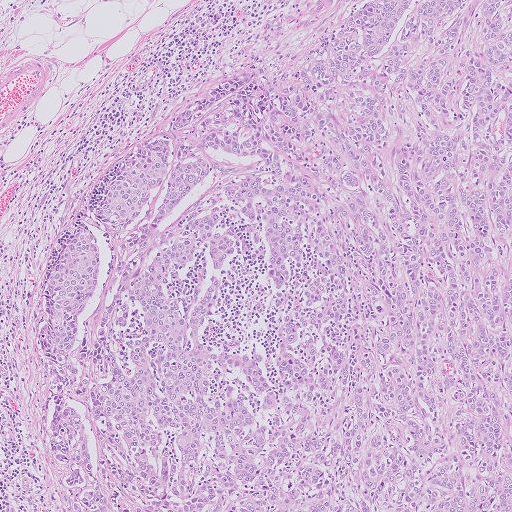
A 1.0-mm field of an H&E-stained sentinel lymph node from a breast-cancer patient (whole-slide image), shown at about 5×.
The outlined metastatic tumour's edge, as a closed clockwise path of 9 points: (511, 0), (511, 511), (65, 511), (40, 467), (46, 390), (24, 330), (50, 244), (150, 128), (349, 4).
About 80% of the image area is annotated as tumour.